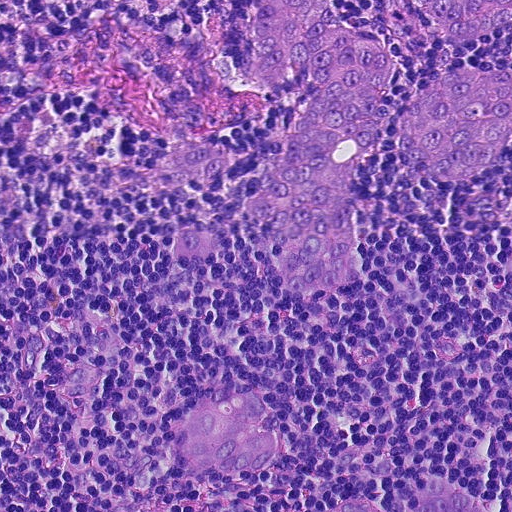
This is a crop of a whole-slide image: an H&E-stained breast-cancer sentinel lymph node section at roughly 20× magnification (the crop spans about 0.23 mm).
Boundaries of five metastatic tumour regions, simplified and listed clockwise, largest first: region 1: (324, 0), (339, 21), (380, 40), (393, 56), (384, 122), (355, 182), (354, 226), (364, 270), (352, 288), (330, 291), (286, 286), (240, 208), (292, 137), (312, 98), (314, 76), (294, 69), (278, 83), (256, 82), (237, 68), (235, 46), (248, 3); region 2: (476, 62), (511, 68), (511, 132), (492, 162), (452, 183), (430, 183), (400, 150), (395, 128), (402, 106), (416, 89), (453, 65); region 3: (245, 390), (265, 400), (279, 444), (278, 466), (259, 479), (238, 480), (214, 478), (191, 469), (178, 450), (177, 428), (189, 408), (208, 399), (224, 398); region 4: (412, 0), (511, 0), (511, 21), (493, 32), (471, 35), (448, 34), (429, 22); region 5: (428, 472), (445, 484), (466, 490), (486, 502), (488, 511), (416, 511).
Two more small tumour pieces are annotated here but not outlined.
Tumour covers about 20% of the frame.